A 0.12-mm field of an H&E-stained sentinel lymph node from a breast-cancer patient (whole-slide image), shown at about 40×.
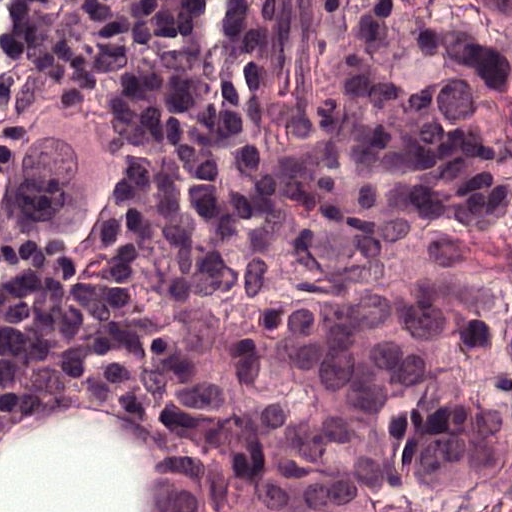
Question: Trace the edge of each tumour region in this crop, as (x, y) pixel points.
Answer: Boundaries of two metastatic tumour regions, simplified and listed clockwise, largest first: region 1: (511, 0), (511, 511), (165, 511), (147, 416), (177, 349), (236, 320), (262, 272), (321, 131), (347, 1); region 2: (50, 102), (155, 147), (158, 224), (109, 260), (32, 260), (14, 252), (0, 220), (0, 166), (18, 133).
Tumour covers about 60% of the frame.